This is a crop of a whole-slide image: an H&E-stained breast-cancer sentinel lymph node section at roughly 2.5× magnification (the crop spans about 1.9 mm).
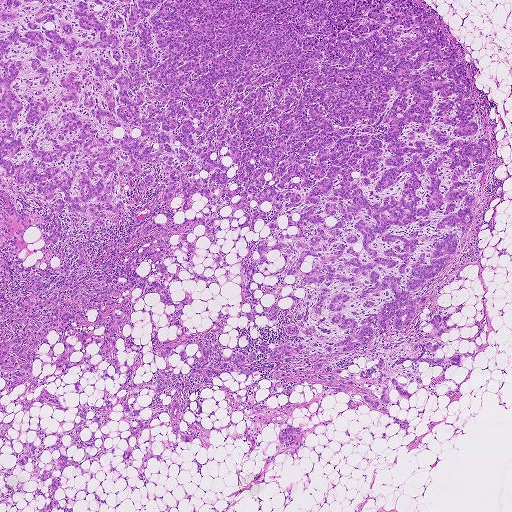
Three metastatic tumour regions, each outlined as a closed clockwise path in crop pixels (x, y), largest first: region 1: (0, 0), (440, 24), (490, 146), (419, 313), (453, 314), (460, 367), (377, 410), (324, 396), (287, 420), (331, 420), (306, 447), (270, 423), (249, 454), (218, 387), (322, 385), (221, 373), (141, 410), (143, 467), (97, 344), (80, 394), (40, 347), (25, 397), (66, 411), (1, 398); region 2: (105, 387), (117, 392), (113, 421), (100, 428), (114, 454), (88, 461), (82, 448), (68, 449), (68, 434), (64, 447), (42, 453), (41, 474), (65, 453), (96, 477), (64, 468), (55, 497), (76, 491), (78, 501), (61, 500), (51, 511), (0, 511), (0, 422), (13, 423), (7, 432), (19, 452), (20, 428), (20, 442), (39, 444), (34, 430), (24, 430), (34, 429), (39, 416), (46, 432), (66, 431), (80, 422), (80, 403), (105, 406); region 3: (0, 404), (3, 405), (6, 405), (6, 408), (7, 411), (9, 413), (8, 415), (5, 416), (1, 412), (0, 411).
Tumour covers about 70% of the frame.